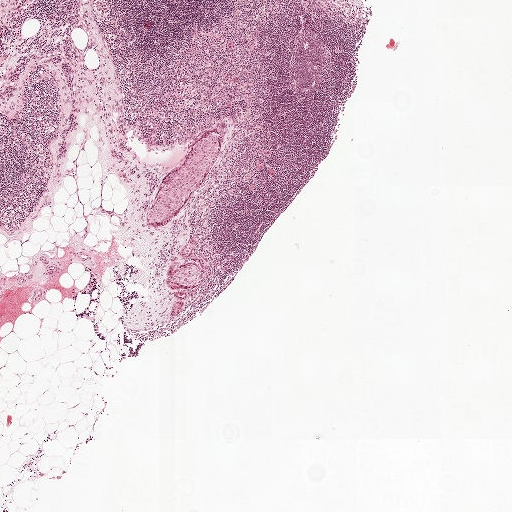
Lymph node section stained with H&E, from a whole-slide image of a breast-cancer sentinel node. Magnification about 2.5×, about 2.0 mm across the frame.
Boundaries of two metastatic tumour regions, simplified and listed clockwise, largest first: region 1: (221, 129), (224, 138), (224, 145), (216, 166), (201, 180), (193, 195), (169, 223), (156, 229), (146, 229), (145, 209), (153, 201), (169, 171), (185, 160), (189, 151), (211, 131); region 2: (199, 265), (203, 283), (198, 288), (184, 291), (164, 288), (162, 283), (164, 275), (177, 267).
Under 5% of this field is tumour.